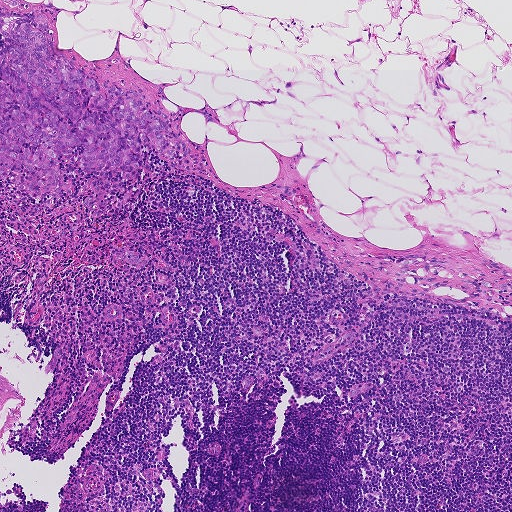
This is a crop of a whole-slide image: an H&E-stained breast-cancer sentinel lymph node section at roughly 5× magnification (the crop spans about 0.93 mm).
Question: Where is the metastatic tumour in this field?
Answer: Outlines of four tumour regions, largest first (closed clockwise paths, crop pixels): region 1: (0, 12), (45, 16), (53, 50), (104, 96), (112, 84), (138, 89), (176, 112), (179, 139), (208, 174), (172, 168), (153, 144), (131, 180), (84, 171), (79, 146), (61, 156), (68, 196), (60, 189), (59, 198), (35, 198), (1, 180); region 2: (113, 248), (125, 249), (136, 254), (138, 257), (141, 259), (144, 256), (147, 256), (148, 260), (147, 264), (140, 266), (128, 264), (122, 259), (113, 257), (110, 254), (110, 250); region 3: (89, 177), (93, 177), (96, 179), (93, 186), (100, 186), (100, 190), (94, 195), (94, 199), (88, 208), (84, 208), (82, 204), (83, 201), (92, 191), (91, 188), (87, 181); region 4: (4, 0), (22, 0), (22, 2), (27, 2), (29, 5), (29, 9), (25, 9), (17, 8), (13, 8), (10, 7).
About 10% of this field is tumour.